Question: 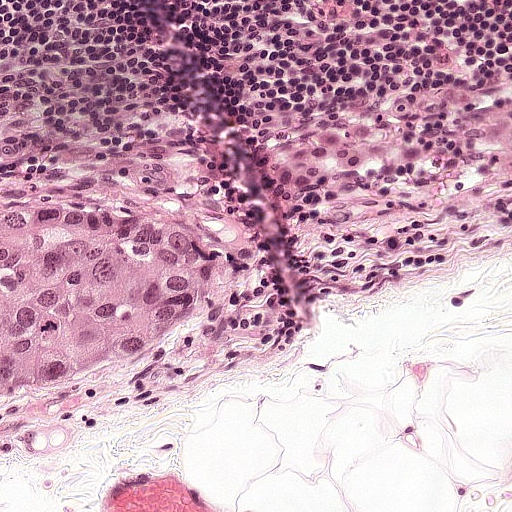
This is a crop of a whole-slide image: an H&E-stained breast-cancer sentinel lymph node section at roughly 20× magnification (the crop spans about 0.25 mm).
Roughly what share of this field is metastatic tumour?

Choices:
 (A) none: no tumour is outlined
 (B) about 5% or less
 (C) about 50% or more
 (D) about 25% to 45%
 (E) about 10% to 20%

Answer: (E) about 10% to 20%
About 15% of the field is tumour.
The outlined metastatic tumour's edge, as a closed clockwise path of 8 points: (0, 199), (88, 206), (206, 244), (223, 278), (217, 310), (192, 346), (149, 380), (0, 437).